Lymph node section stained with H&E, from a whole-slide image of a breast-cancer sentinel node. Magnification about 10×, about 0.5 mm across the frame.
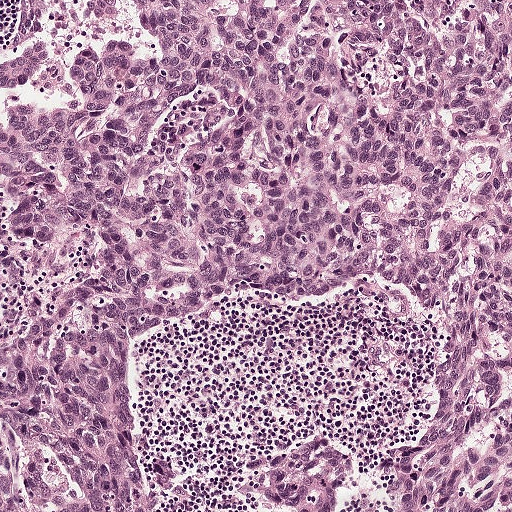
Metastatic tumour is annotated in this field.
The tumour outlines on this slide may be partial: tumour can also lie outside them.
Outlines of two tumour regions, largest first (closed clockwise paths, crop pixels): region 1: (16, 0), (511, 0), (511, 511), (400, 511), (392, 456), (427, 406), (442, 320), (411, 286), (358, 276), (296, 304), (200, 300), (144, 346), (136, 405), (155, 511), (0, 511); region 2: (311, 430), (338, 437), (349, 446), (353, 458), (353, 467), (343, 484), (343, 496), (348, 504), (364, 511), (283, 511), (267, 502), (252, 483), (249, 456), (280, 439).
About 80% of the image area is annotated as tumour.